Image:
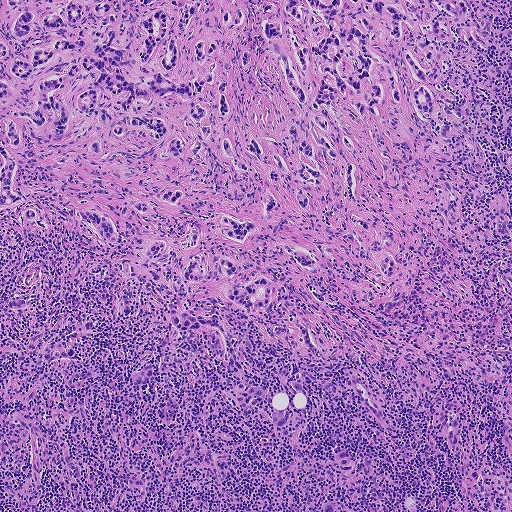
This is a crop of a whole-slide image: an H&E-stained breast-cancer sentinel lymph node section at roughly 5× magnification (the crop spans about 0.93 mm).
Question:
Is any metastatic breast cancer visible in this crop?
Answer:
Yes.
Outlines of the eight largest metastatic tumour regions, each a closed clockwise path in crop pixels (x, y), largest first: region 1: (0, 0), (484, 0), (432, 39), (432, 126), (386, 98), (383, 121), (330, 108), (355, 141), (351, 201), (340, 152), (316, 144), (301, 212), (168, 96), (150, 112), (181, 160), (110, 138), (91, 156), (93, 119), (52, 146), (22, 130), (22, 200), (0, 209); region 2: (263, 275), (269, 280), (272, 288), (270, 304), (265, 311), (257, 313), (249, 312), (227, 300), (224, 292), (234, 280), (248, 282); region 3: (203, 251), (210, 252), (227, 256), (234, 261), (237, 269), (231, 274), (199, 281), (191, 281), (183, 278), (184, 270), (191, 255); region 4: (226, 341), (235, 350), (235, 354), (248, 382), (262, 389), (263, 396), (262, 404), (249, 412), (241, 412), (234, 398), (236, 390), (227, 362), (228, 354), (224, 348); region 5: (166, 303), (182, 305), (195, 314), (211, 314), (219, 317), (222, 324), (216, 329), (200, 327), (184, 331), (177, 329), (171, 324); region 6: (224, 214), (240, 220), (256, 222), (259, 229), (241, 244), (219, 232), (216, 225), (220, 217); region 7: (354, 214), (369, 222), (374, 228), (391, 256), (394, 273), (388, 275), (381, 272), (379, 264), (382, 253), (374, 254), (366, 251), (372, 236), (353, 223); region 8: (79, 209), (103, 214), (110, 218), (115, 225), (116, 233), (112, 240), (104, 241), (98, 237), (94, 230), (81, 220), (78, 213).
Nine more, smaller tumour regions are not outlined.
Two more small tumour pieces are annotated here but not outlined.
The annotated tumour makes up about 30% of the crop.